H&E-stained section of a sentinel lymph node (breast cancer), from a whole-slide image, viewed at about 10×: the field is about 0.5 mm across.
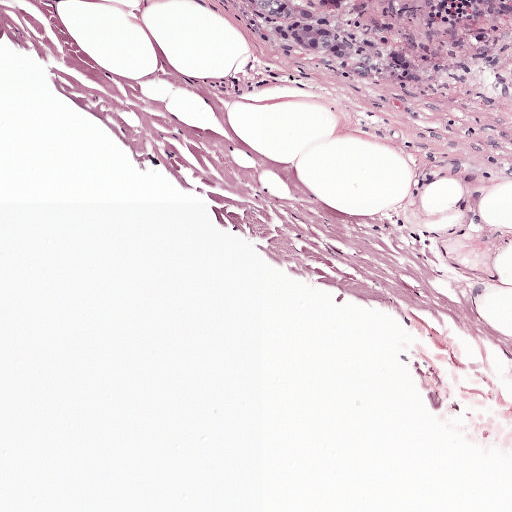
Question: Show where the tumour is in this image.
Answer: Tumour region outline (a closed clockwise path, crop pixels): (237, 0), (511, 0), (511, 11), (426, 79), (402, 92), (382, 93), (344, 78).
About 5% of this field is tumour.